Image:
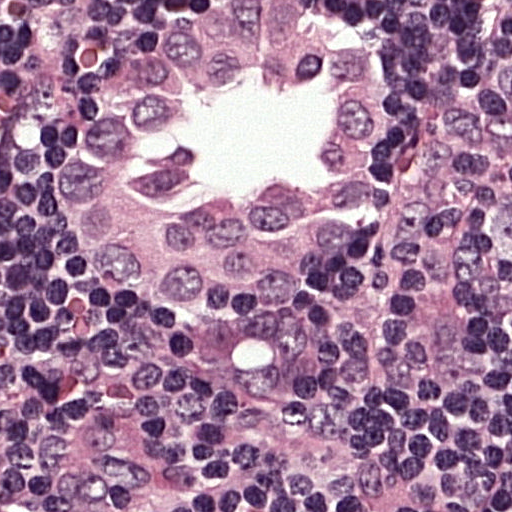
This is a crop of a whole-slide image: an H&E-stained breast-cancer sentinel lymph node section at roughly 40× magnification (the crop spans about 0.12 mm).
Question:
Where is the metastatic tumour in this field?
Answer:
The outlined metastatic tumour's edge, as a closed clockwise path of 12 points: (182, 0), (341, 0), (391, 21), (425, 96), (422, 177), (308, 397), (225, 400), (98, 295), (50, 228), (45, 145), (88, 73), (145, 12).
About 45% of this field is tumour.

Image:
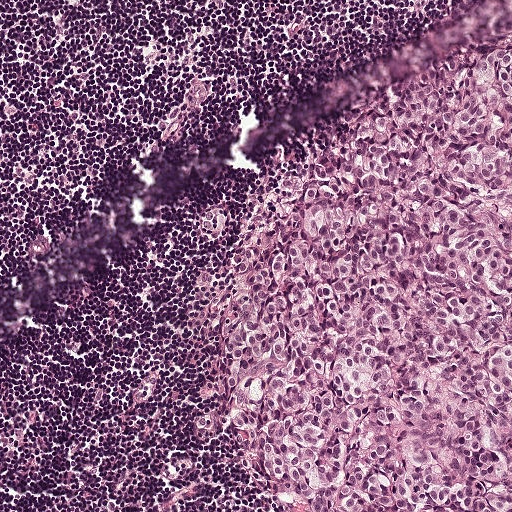
H&E-stained section of a sentinel lymph node (breast cancer), from a whole-slide image, viewed at about 10×: the field is about 0.5 mm across.
Question:
Where is the metastatic tumour in this field?
Answer:
One metastatic tumour region; its boundary, reduced to 9 corners and listed clockwise: (510, 26), (511, 511), (292, 511), (256, 483), (224, 425), (218, 352), (239, 246), (285, 218), (330, 129).
About 40% of the image area is annotated as tumour.

Image:
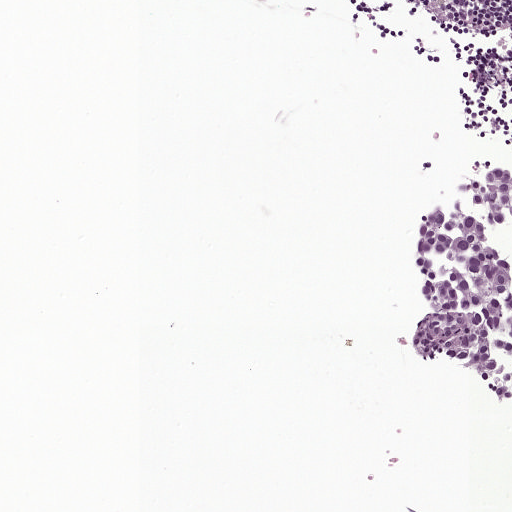
A 0.5-mm field of an H&E-stained sentinel lymph node from a breast-cancer patient (whole-slide image), shown at about 10×.
Question:
Where is the metastatic tumour in this field?
Answer:
One metastatic tumour region; its boundary, reduced to 12 corners and listed clockwise: (499, 164), (511, 167), (511, 400), (500, 403), (460, 367), (415, 358), (412, 330), (425, 308), (417, 293), (414, 241), (447, 191), (471, 174).
About 5% of the image area is annotated as tumour.

Image:
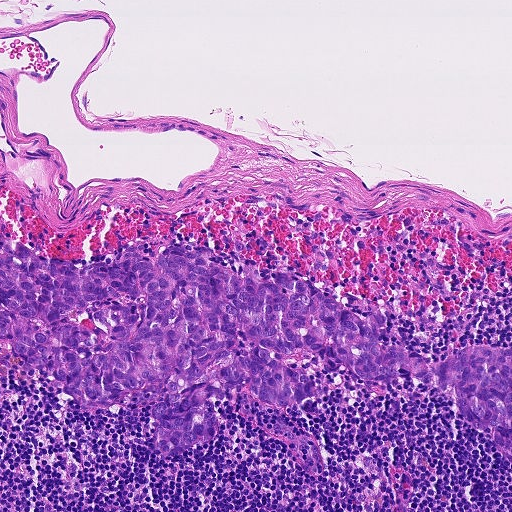
H&E-stained section of a sentinel lymph node (breast cancer), from a whole-slide image, viewed at about 10×: the field is about 0.46 mm across.
Question:
Where is the metastatic tumour in this field?
Answer:
Tumour region outline (a closed clockwise path, crop pixels): (2, 242), (83, 268), (133, 250), (155, 264), (174, 244), (237, 275), (291, 274), (368, 325), (375, 308), (387, 320), (378, 342), (427, 362), (445, 362), (477, 346), (511, 348), (511, 463), (491, 427), (461, 415), (453, 388), (400, 375), (365, 381), (307, 352), (280, 358), (320, 394), (275, 404), (249, 382), (230, 384), (209, 398), (212, 440), (169, 456), (154, 446), (152, 418), (169, 377), (82, 403), (53, 370), (18, 367), (6, 338).
Tumour covers about 20% of the frame.